Question: 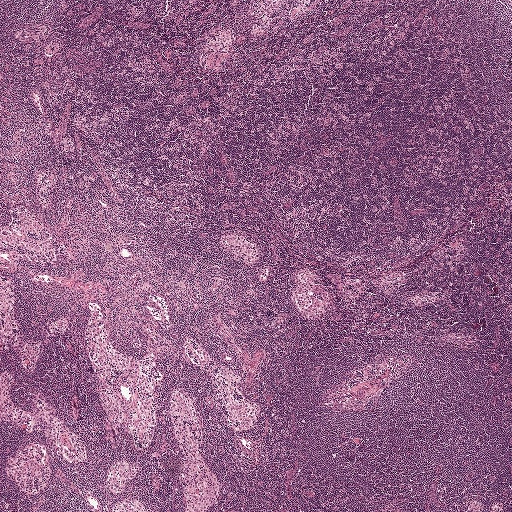
At roughly what magnification is this field shown?

Choices:
 (A) about 40×
 (B) about 2.5×
 (C) about 5×
 (D) about 10×
 (E) about 20×

Answer: (B) about 2.5×
Lymph node section stained with H&E, from a whole-slide image of a breast-cancer sentinel node. Magnification about 2.5×, about 2.0 mm across the frame.